This is a crop of a whole-slide image: an H&E-stained breast-cancer sentinel lymph node section at roughly 2.5× magnification (the crop spans about 2.0 mm).
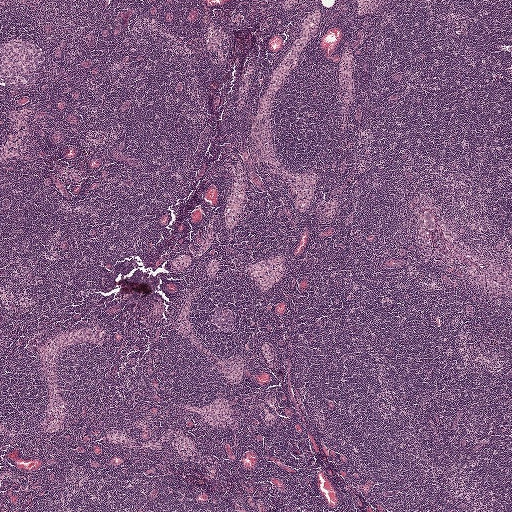
Metastatic tumour is annotated in this field.
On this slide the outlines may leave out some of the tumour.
The outlined metastatic tumour's edge, as a closed clockwise path of 9 points: (424, 211), (428, 211), (432, 215), (434, 222), (434, 227), (432, 228), (425, 227), (421, 222), (421, 216).
The annotated tumour makes up under 5% of the crop.